Question: 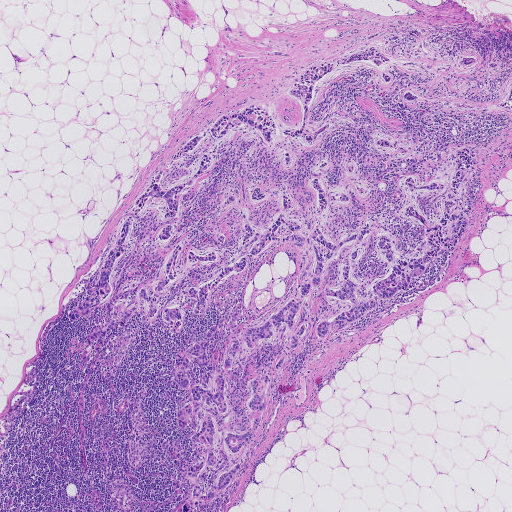
This is a crop of a whole-slide image: an H&E-stained breast-cancer sentinel lymph node section at roughly 2.5× magnification (the crop spans about 1.9 mm).
Roughly what share of this field is metastatic tumour?

Choices:
 (A) about 10% to 20%
 (B) none: no tumour is outlined
 (C) about 5% or less
 (D) about 50% or more
 (E) about 25% to 45%

Answer: (E) about 25% to 45%
Eight metastatic tumour regions, each outlined as a closed clockwise path in crop pixels (x, y), largest first: region 1: (381, 47), (387, 85), (359, 62), (320, 79), (307, 118), (331, 123), (291, 172), (329, 157), (338, 184), (358, 160), (368, 225), (407, 253), (426, 236), (403, 173), (448, 182), (478, 148), (468, 230), (295, 357), (254, 439), (201, 475), (205, 495), (240, 463), (227, 490), (178, 511), (206, 456), (177, 353), (218, 327), (221, 372), (301, 270), (271, 240), (176, 332), (143, 305), (83, 361), (111, 303), (69, 314), (183, 142), (254, 103), (294, 129), (305, 72); region 2: (506, 28), (511, 31), (511, 63), (504, 63), (495, 58), (484, 60), (471, 45), (475, 36), (480, 36), (484, 30), (491, 30), (498, 37), (500, 34), (496, 29); region 3: (384, 135), (396, 139), (397, 144), (394, 148), (381, 149), (374, 145), (374, 138); region 4: (511, 84), (511, 112), (510, 110), (495, 107), (495, 104), (505, 99); region 5: (406, 90), (411, 90), (418, 93), (420, 99), (417, 101), (410, 102), (404, 101), (401, 95); region 6: (468, 56), (476, 56), (476, 60), (474, 64), (466, 66), (460, 65), (459, 61), (463, 57); region 7: (394, 35), (400, 37), (396, 41), (386, 44), (384, 43), (387, 39); region 8: (381, 32), (380, 35), (374, 39), (366, 40), (367, 37), (374, 33).
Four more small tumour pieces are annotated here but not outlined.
About 25% of the field is tumour.